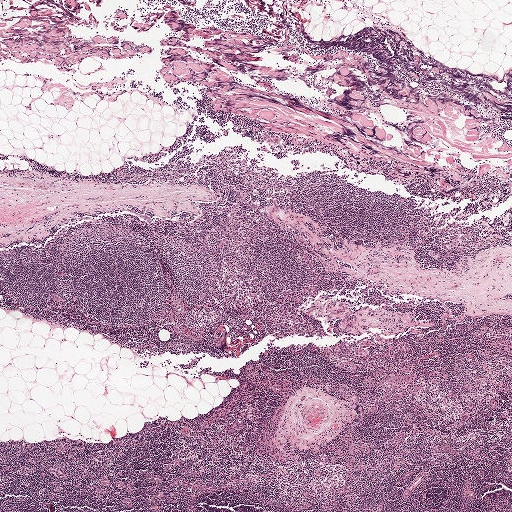
This is a crop of a whole-slide image: an H&E-stained breast-cancer sentinel lymph node section at roughly 2.5× magnification (the crop spans about 2.0 mm).
Boundaries of three metastatic tumour regions, simplified and listed clockwise, largest first: region 1: (365, 338), (370, 340), (370, 345), (367, 347), (370, 351), (365, 357), (357, 357), (353, 354), (359, 343); region 2: (264, 131), (271, 132), (281, 138), (281, 141), (280, 144), (278, 145), (269, 145), (267, 144), (266, 139), (261, 138), (257, 136), (257, 134), (259, 132); region 3: (376, 334), (384, 337), (390, 337), (393, 339), (393, 341), (391, 343), (387, 344), (380, 343), (375, 341), (373, 338).
Tumour covers under 5% of the frame.